Image:
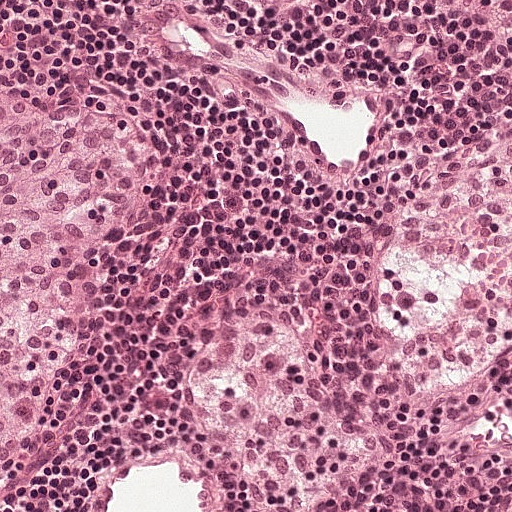
This is a crop of a whole-slide image: an H&E-stained breast-cancer sentinel lymph node section at roughly 20× magnification (the crop spans about 0.25 mm).
Question:
Is any metastatic breast cancer visible in this crop?
Answer:
No: no metastatic tumour is outlined anywhere in this field.